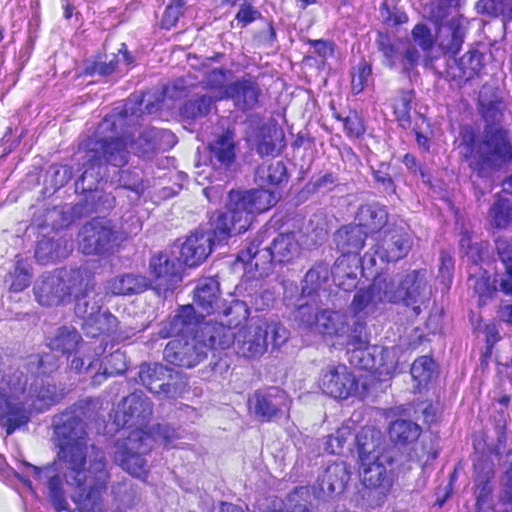
H&E-stained section of a sentinel lymph node (breast cancer), from a whole-slide image, viewed at about 40×: the field is about 0.12 mm across.
Outlines of two tumour regions, largest first (closed clockwise paths, crop pixels): region 1: (176, 62), (279, 71), (331, 160), (415, 219), (440, 264), (448, 368), (414, 511), (52, 511), (0, 452), (0, 232), (59, 156); region 2: (385, 0), (511, 0), (511, 511), (467, 511), (485, 345), (468, 252), (480, 222), (477, 190), (449, 136), (462, 107), (448, 80), (387, 59), (371, 44).
The annotated tumour makes up about 75% of the crop.